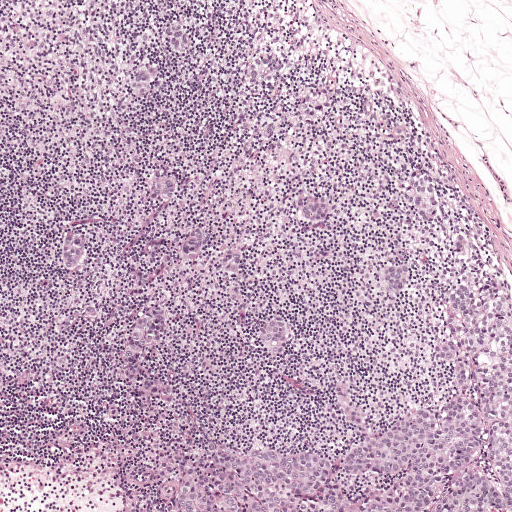
This is a crop of a whole-slide image: an H&E-stained breast-cancer sentinel lymph node section at roughly 5× magnification (the crop spans about 1 mm).
Outlines of the eight largest metastatic tumour regions, each a closed clockwise path in crop pixels (x, y), largest first: region 1: (482, 260), (511, 282), (511, 511), (163, 511), (139, 470), (147, 459), (212, 436), (343, 446), (352, 437), (327, 395), (335, 371), (347, 372), (378, 423), (436, 405), (447, 377), (426, 365), (422, 351), (438, 320), (433, 272); region 2: (161, 305), (166, 315), (166, 328), (163, 341), (150, 348), (145, 359), (143, 371), (132, 378), (118, 358), (118, 346), (122, 333), (129, 321), (138, 313), (148, 307); region 3: (278, 50), (289, 59), (288, 72), (281, 82), (258, 94), (246, 93), (239, 82), (238, 70), (245, 57), (258, 52); region 4: (185, 16), (200, 30), (201, 43), (198, 55), (186, 65), (173, 63), (165, 55), (160, 43), (162, 28), (171, 19); region 5: (420, 172), (438, 177), (444, 190), (444, 204), (441, 217), (431, 222), (419, 220), (410, 212), (407, 201), (408, 190), (412, 178); region 6: (158, 59), (167, 79), (162, 90), (154, 100), (141, 104), (130, 100), (125, 89), (125, 78), (131, 67), (142, 61); region 7: (276, 312), (294, 328), (294, 340), (291, 352), (282, 359), (271, 357), (261, 351), (254, 342), (255, 328), (264, 319); region 8: (310, 93), (326, 96), (333, 108), (319, 127), (307, 129), (296, 126), (288, 117), (287, 103), (295, 95).
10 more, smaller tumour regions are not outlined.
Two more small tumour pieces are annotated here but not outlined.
About 25% of this field is tumour.